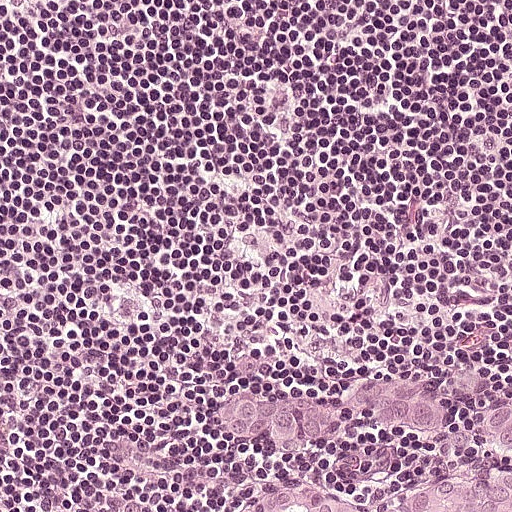
Lymph node section stained with H&E, from a whole-slide image of a breast-cancer sentinel node. Magnification about 20×, about 0.25 mm across the frame.
Question: Show where the tumour is in this image.
Answer: The outlined metastatic tumour's edge, as a closed clockwise path of 14 points: (376, 358), (392, 358), (413, 373), (444, 358), (461, 360), (510, 382), (511, 511), (224, 511), (246, 472), (244, 451), (220, 424), (218, 405), (232, 390), (324, 395).
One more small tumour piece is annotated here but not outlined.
About 15% of the image area is annotated as tumour.